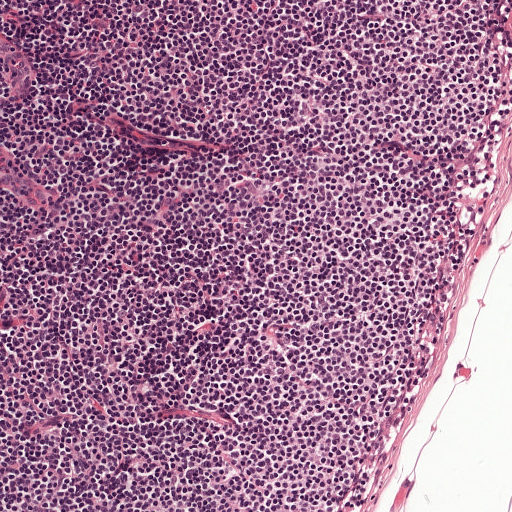
This is a crop of a whole-slide image: an H&E-stained breast-cancer sentinel lymph node section at roughly 10× magnification (the crop spans about 0.5 mm).